Lymph node section stained with H&E, from a whole-slide image of a breast-cancer sentinel node. Magnification about 20×, about 0.25 mm across the frame.
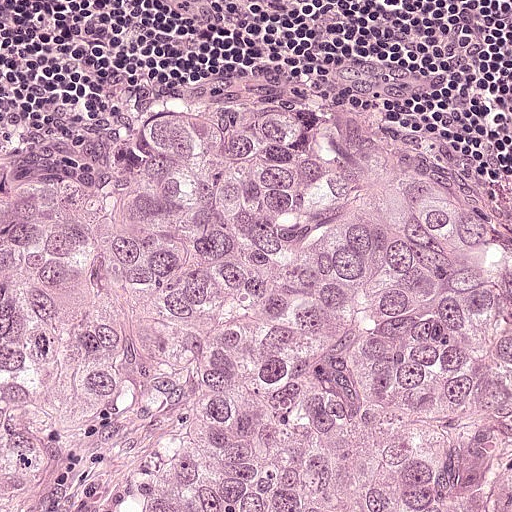
The outlined metastatic tumour's edge, as a closed clockwise path of 8 points: (208, 92), (395, 144), (508, 230), (511, 511), (0, 511), (0, 144), (146, 120), (180, 95).
About 75% of the image area is annotated as tumour.